A 1-mm field of an H&E-stained sentinel lymph node from a breast-cancer patient (whole-slide image), shown at about 5×.
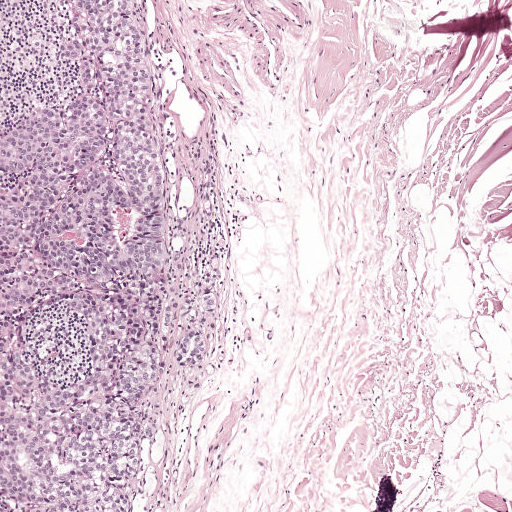
Outlines of six tumour regions, largest first (closed clockwise paths, crop pixels): region 1: (57, 0), (144, 0), (174, 213), (164, 319), (179, 303), (149, 398), (157, 430), (141, 440), (137, 511), (1, 506), (0, 118), (61, 104), (72, 88), (47, 50), (63, 19); region 2: (197, 330), (201, 332), (208, 343), (200, 362), (192, 367), (177, 362), (175, 353), (180, 335); region 3: (206, 274), (212, 279), (216, 301), (213, 311), (202, 311), (200, 300); region 4: (184, 251), (184, 270), (176, 272), (174, 261), (175, 252); region 5: (211, 322), (217, 322), (217, 329), (209, 340), (205, 335); region 6: (188, 379), (196, 381), (203, 385), (196, 390), (186, 386).
Region 1 encloses a non-tumour hole of about 5% of its area.
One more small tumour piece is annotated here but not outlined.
The annotated tumour makes up about 25% of the crop.